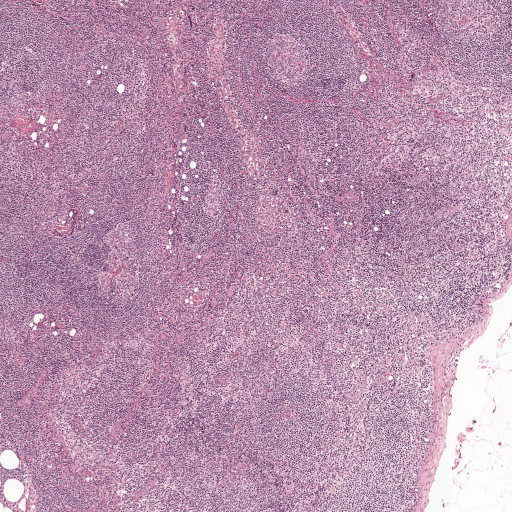
Lymph node section stained with H&E, from a whole-slide image of a breast-cancer sentinel node. Magnification about 2.5×, about 2.0 mm across the frame.